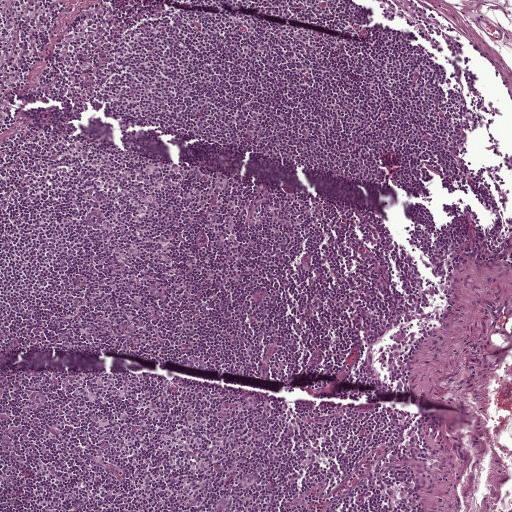
H&E-stained section of a sentinel lymph node (breast cancer), from a whole-slide image, viewed at about 5×: the field is about 1 mm across.